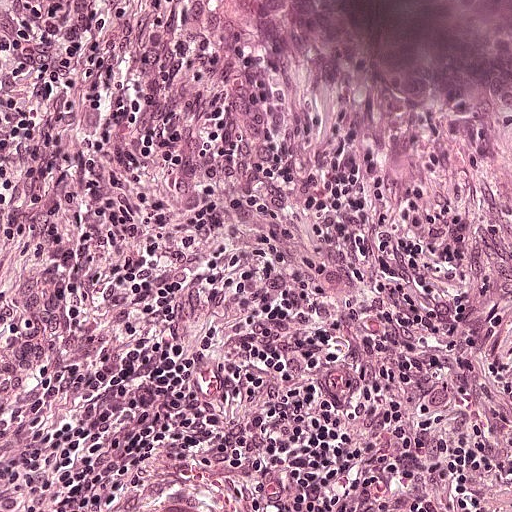
H&E-stained section of a sentinel lymph node (breast cancer), from a whole-slide image, viewed at about 20×: the field is about 0.25 mm across.
One metastatic tumour region; its boundary, reduced to 9 corners and listed clockwise: (511, 0), (511, 511), (420, 508), (400, 436), (410, 338), (364, 316), (289, 242), (236, 144), (182, 2).
About 40% of the image area is annotated as tumour.